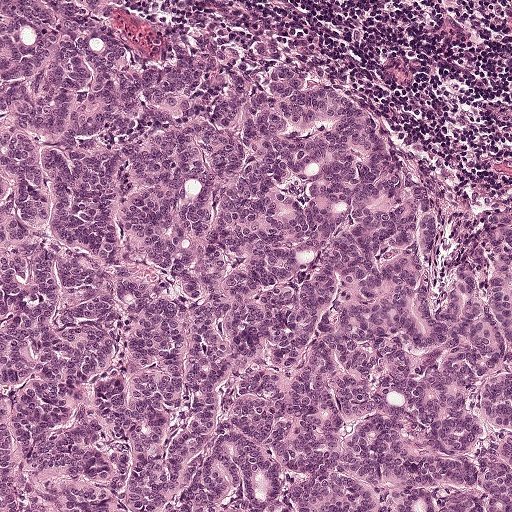
H&E-stained section of a sentinel lymph node (breast cancer), from a whole-slide image, viewed at about 10×: the field is about 0.5 mm across.
Metastatic tumour outline, simplified to 9 points and listed clockwise in crop pixels (x, y): (0, 0), (188, 6), (394, 124), (431, 187), (430, 305), (476, 203), (510, 186), (511, 511), (0, 511).
Tumour covers about 85% of the frame.